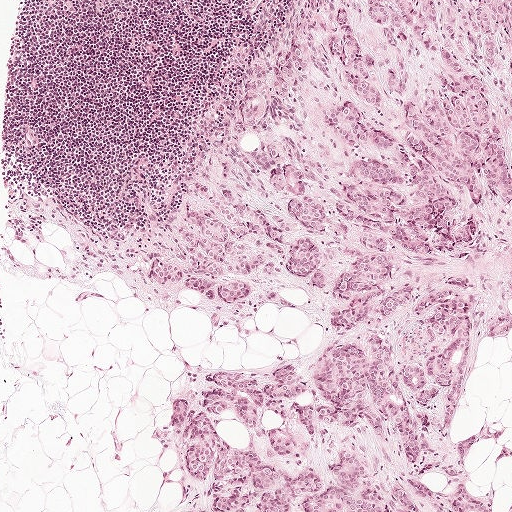
This is a crop of a whole-slide image: an H&E-stained breast-cancer sentinel lymph node section at roughly 5× magnification (the crop spans about 1 mm).
Two metastatic tumour regions, each outlined as a closed clockwise path in crop pixels (x, y), largest first: region 1: (295, 0), (511, 0), (511, 333), (486, 331), (450, 432), (507, 435), (480, 442), (463, 476), (422, 479), (491, 490), (496, 511), (192, 511), (155, 434), (179, 379), (322, 343), (300, 287), (238, 324), (144, 294), (196, 145); region 2: (504, 444), (506, 444), (511, 451), (511, 460), (504, 460), (501, 462), (500, 464), (498, 464), (493, 464), (499, 456), (499, 453), (504, 445).
The annotated tumour makes up about 55% of the crop.